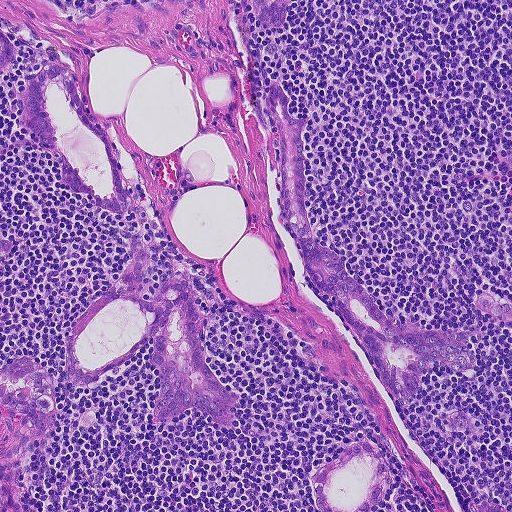
This is a crop of a whole-slide image: an H&E-stained breast-cancer sentinel lymph node section at roughly 10× magnification (the crop spans about 0.46 mm).
Outlines of the eight largest metastatic tumour regions, each a closed clockwise path in crop pixels (x, y), largest first: region 1: (139, 242), (149, 268), (141, 297), (154, 302), (162, 283), (175, 276), (187, 283), (209, 366), (239, 395), (234, 420), (223, 428), (209, 424), (201, 411), (187, 409), (164, 426), (152, 418), (162, 376), (155, 364), (155, 334), (130, 363), (93, 386), (66, 375), (70, 335), (118, 280); region 2: (276, 82), (288, 93), (289, 116), (310, 115), (303, 184), (314, 240), (338, 254), (352, 280), (394, 324), (480, 331), (462, 343), (473, 366), (460, 371), (434, 363), (412, 398), (398, 400), (386, 394), (358, 344), (311, 292), (302, 251), (278, 215), (280, 164), (266, 108); region 3: (53, 63), (65, 67), (74, 76), (89, 111), (112, 141), (129, 191), (129, 204), (123, 214), (98, 208), (92, 196), (68, 188), (59, 178), (61, 154), (38, 142), (32, 131), (25, 100), (32, 76), (41, 67); region 4: (16, 356), (31, 356), (43, 364), (51, 376), (57, 390), (57, 404), (49, 431), (8, 456), (13, 485), (26, 511), (0, 511), (0, 450), (12, 436), (17, 422), (0, 408), (0, 365), (5, 365); region 5: (364, 440), (376, 448), (385, 476), (385, 491), (372, 511), (322, 511), (312, 496), (314, 481), (328, 462), (339, 452); region 6: (254, 0), (293, 0), (289, 15), (282, 25), (270, 29), (260, 22); region 7: (482, 292), (497, 295), (511, 302), (511, 326), (505, 324), (476, 306); region 8: (0, 30), (13, 47), (14, 60), (6, 68), (0, 68).
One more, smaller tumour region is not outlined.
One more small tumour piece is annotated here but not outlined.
The annotated tumour makes up about 20% of the crop.